Question: 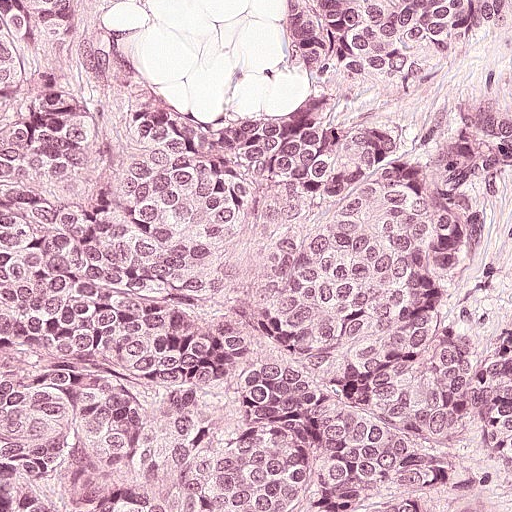
At roughly what magnification is this field shown?

Choices:
 (A) about 40×
 (B) about 20×
 (C) about 10×
 (D) about 5×
 (E) about 2.5×

Answer: (B) about 20×
This is a crop of a whole-slide image: an H&E-stained breast-cancer sentinel lymph node section at roughly 20× magnification (the crop spans about 0.25 mm).